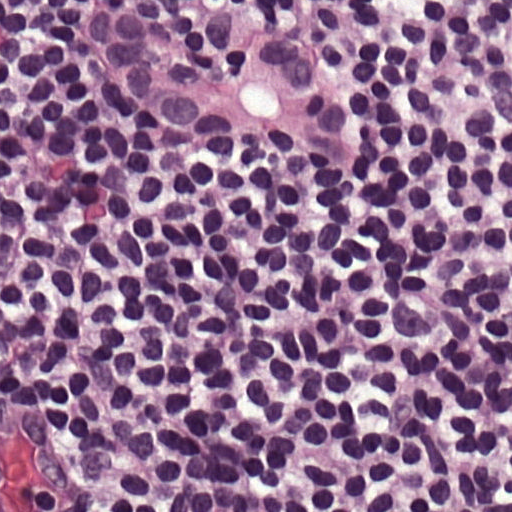
This is a crop of a whole-slide image: an H&E-stained breast-cancer sentinel lymph node section at roughly 40× magnification (the crop spans about 0.12 mm).
Tumour region outline (a closed clockwise path, crop pixels): (90, 0), (254, 4), (326, 37), (364, 69), (380, 102), (382, 142), (370, 183), (332, 193), (259, 166), (221, 166), (185, 148), (74, 50), (72, 11).
About 15% of the image area is annotated as tumour.